Question: 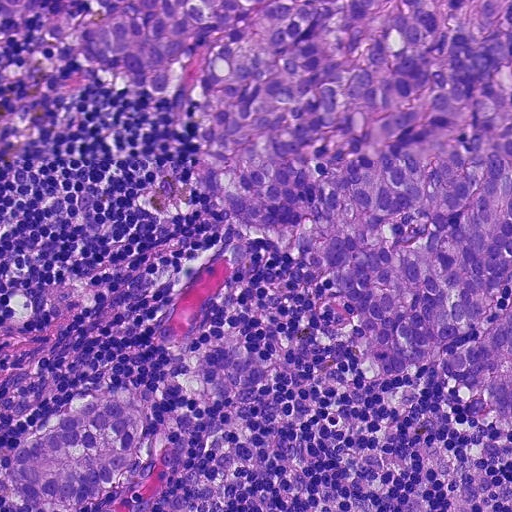
Lymph node section stained with H&E, from a whole-slide image of a breast-cancer sentinel node. Magnification about 20×, about 0.23 mm across the frame.
What fraction of the image area is metastatic tumour?

Choices:
 (A) none: no tumour is outlined
 (B) about 5% or less
 (C) about 10% to 20%
 (D) about 25% to 45%
 (E) about 50% or more

Answer: (E) about 50% or more
About 50% of the field is tumour.
Boundaries of three metastatic tumour regions, simplified and listed clockwise, largest first: region 1: (82, 0), (511, 0), (511, 430), (463, 431), (435, 362), (359, 378), (330, 351), (314, 314), (316, 274), (292, 242), (214, 209), (198, 80), (162, 99), (121, 93), (62, 38), (94, 12); region 2: (103, 382), (144, 384), (153, 425), (143, 464), (121, 498), (94, 511), (38, 511), (10, 492), (4, 452), (33, 424); region 3: (0, 0), (43, 0), (34, 9), (0, 19).